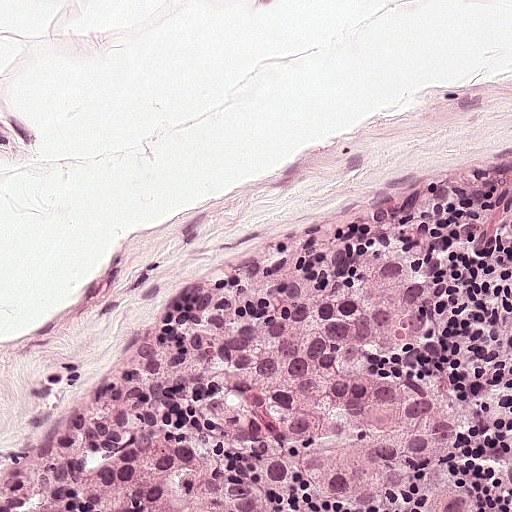
Lymph node section stained with H&E, from a whole-slide image of a breast-cancer sentinel node. Magnification about 20×, about 0.25 mm across the frame.
Metastatic tumour is annotated in this field.
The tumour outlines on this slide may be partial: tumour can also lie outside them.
Outlines of five tumour regions, largest first (closed clockwise paths, crop pixels): region 1: (426, 252), (443, 292), (440, 330), (368, 364), (382, 379), (440, 372), (446, 392), (484, 412), (448, 467), (479, 507), (421, 511), (428, 468), (377, 511), (312, 495), (297, 470), (282, 495), (264, 490), (254, 475), (260, 453), (282, 454), (279, 398), (236, 378), (209, 342), (268, 308), (264, 286), (296, 269), (311, 288), (348, 286), (368, 253); region 2: (178, 426), (232, 448), (272, 511), (35, 511), (136, 431); region 3: (511, 440), (511, 506), (495, 480), (498, 454); region 4: (511, 196), (511, 248), (492, 226), (503, 205); region 5: (511, 280), (511, 312), (503, 308), (508, 284).
The annotated tumour makes up about 20% of the crop.